A 0.93-mm field of an H&E-stained sentinel lymph node from a breast-cancer patient (whole-slide image), shown at about 5×.
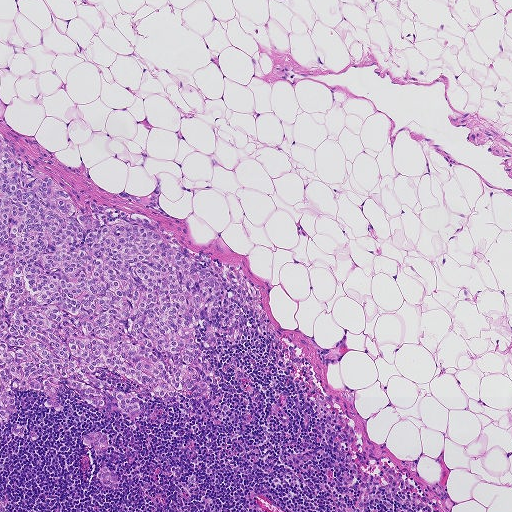
Boundaries of three metastatic tumour regions, simplified and listed clockwise, largest first: region 1: (0, 131), (88, 214), (90, 201), (159, 220), (261, 287), (257, 307), (228, 297), (218, 324), (194, 329), (218, 382), (202, 395), (168, 401), (109, 371), (92, 373), (138, 394), (145, 409), (132, 415), (99, 409), (62, 384), (59, 411), (36, 390), (10, 390), (15, 410), (0, 424); region 2: (96, 432), (106, 435), (108, 446), (106, 451), (102, 454), (96, 454), (92, 447), (84, 444), (82, 439), (85, 434); region 3: (102, 466), (112, 471), (118, 480), (118, 485), (114, 488), (103, 486), (100, 482), (95, 472).
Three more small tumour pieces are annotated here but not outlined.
About 15% of this field is tumour.